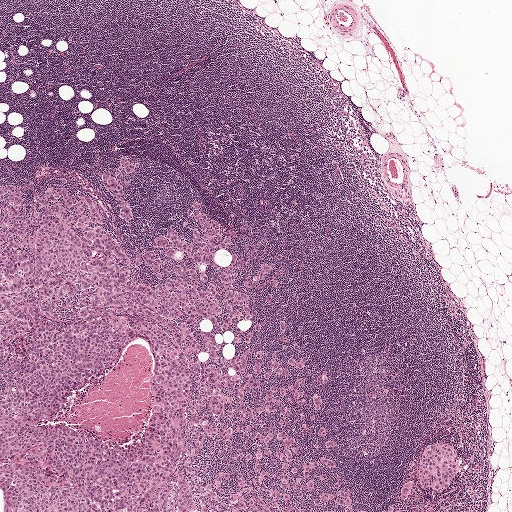
A 2.0-mm field of an H&E-stained sentinel lymph node from a breast-cancer patient (whole-slide image), shown at about 2.5×.
Boundaries of four metastatic tumour regions, simplified and listed clockwise, largest first: region 1: (68, 179), (130, 251), (168, 226), (190, 241), (189, 203), (202, 204), (239, 253), (236, 287), (255, 321), (286, 320), (309, 360), (303, 376), (329, 376), (318, 423), (337, 445), (326, 457), (365, 511), (0, 511), (0, 180), (44, 191); region 2: (451, 440), (456, 446), (461, 456), (462, 474), (444, 495), (417, 495), (413, 497), (412, 504), (421, 511), (385, 511), (388, 506), (394, 504), (399, 496), (406, 464), (414, 456), (418, 449), (431, 442); region 3: (120, 157), (138, 162), (139, 166), (134, 173), (125, 176), (128, 186), (124, 189), (125, 194), (134, 213), (131, 223), (127, 223), (119, 217), (119, 207), (116, 199), (105, 191), (99, 175), (104, 170), (118, 168), (120, 167); region 4: (267, 264), (271, 267), (271, 274), (265, 285), (261, 287), (253, 287), (248, 285), (246, 282), (248, 278), (258, 275), (264, 265).
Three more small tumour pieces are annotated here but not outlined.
About 35% of the image area is annotated as tumour.